Image:
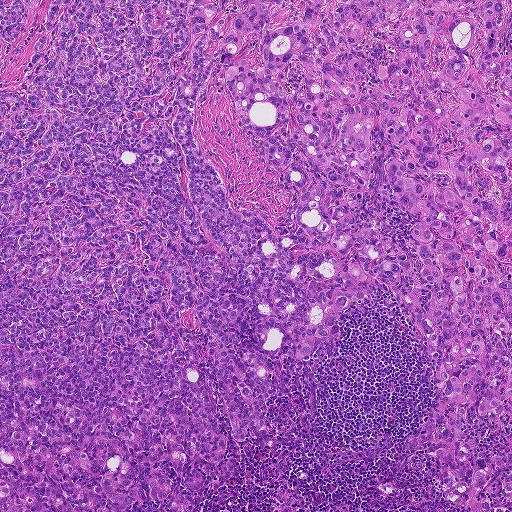
H&E-stained section of a sentinel lymph node (breast cancer), from a whole-slide image, viewed at about 5×: the field is about 0.93 mm across.
Question:
Describe where the metastatic carcinoma lies in this crop.
Answer:
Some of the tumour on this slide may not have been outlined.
Outlines of two tumour regions, largest first (closed clockwise paths, crop pixels): region 1: (0, 0), (511, 0), (511, 404), (477, 414), (480, 381), (462, 418), (511, 511), (459, 511), (404, 444), (443, 387), (376, 279), (284, 364), (262, 449), (205, 350), (235, 472), (212, 493), (183, 472), (181, 486), (195, 506), (173, 511), (168, 463), (133, 510), (0, 511); region 2: (511, 474), (511, 503), (506, 499), (504, 494), (501, 481), (505, 475).
The annotated tumour makes up about 85% of the crop.

Image:
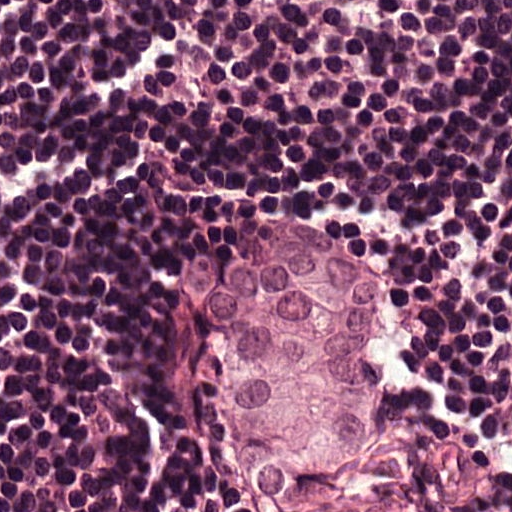
This is a crop of a whole-slide image: an H&E-stained breast-cancer sentinel lymph node section at roughly 40× magnification (the crop spans about 0.12 mm).
Question:
Describe where the metastatic carcinoma lies in this crop.
Answer:
Tumour region outline (a closed clockwise path, crop pixels): (249, 209), (396, 247), (399, 309), (418, 344), (420, 413), (412, 441), (301, 511), (253, 511), (224, 497), (215, 369), (165, 294), (171, 238).
Tumour covers about 20% of the frame.

Image:
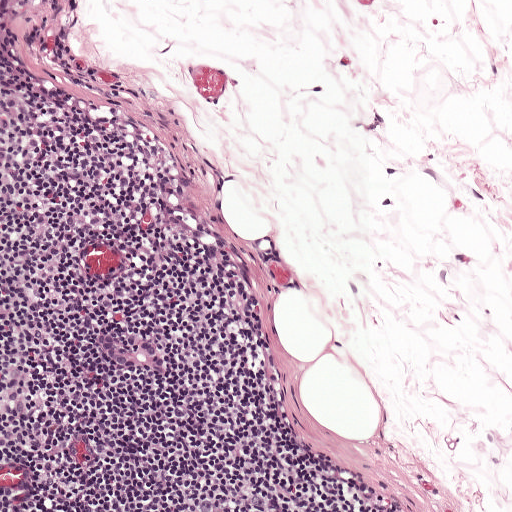
H&E-stained section of a sentinel lymph node (breast cancer), from a whole-slide image, viewed at about 10×: the field is about 0.5 mm across.
Question:
Describe where the metastatic carcinoma lies in this crop.
Answer:
The outlined metastatic tumour's edge, as a closed clockwise path of 13 points: (102, 331), (128, 331), (148, 337), (168, 350), (172, 358), (172, 368), (169, 378), (160, 380), (141, 374), (132, 374), (123, 370), (95, 345), (94, 335).
Under 5% of this field is tumour.

Image:
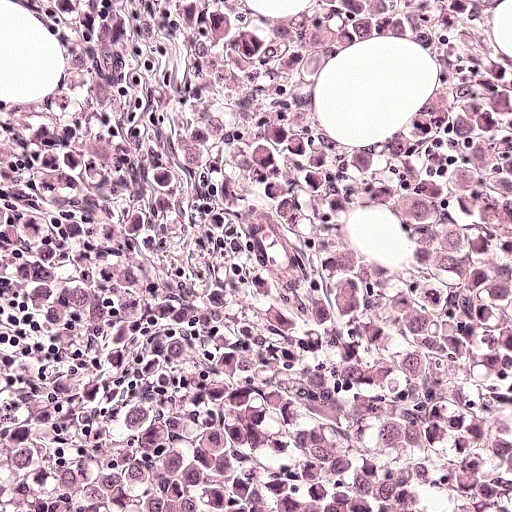
Lymph node section stained with H&E, from a whole-slide image of a breast-cancer sentinel node. Magnification about 20×, about 0.25 mm across the frame.
Question:
Describe where the metastatic carcinoma lies in this crop.
Answer:
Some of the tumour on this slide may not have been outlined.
Metastatic tumour outline, simplified to 9 points and listed clockwise in crop pixels (x, y): (340, 366), (404, 373), (452, 450), (506, 487), (511, 511), (115, 511), (138, 473), (175, 439), (220, 412).
The annotated tumour makes up about 15% of the crop.